Lymph node section stained with H&E, from a whole-slide image of a breast-cancer sentinel node. Magnification about 10×, about 0.51 mm across the frame.
Question: 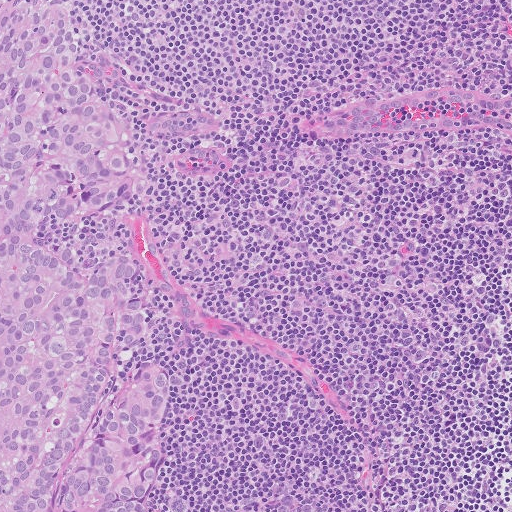
Estimate the proportion of this field that is metastatic tumour.

Choices:
 (A) about 50% or more
 (B) about 5% or less
 (C) none: no tumour is outlined
 (D) about 25% to 45%
 (E) about 10% to 20%

Answer: (D) about 25% to 45%
About 25% of the field is tumour.
One metastatic tumour region; its boundary, reduced to 11 corners and listed clockwise: (0, 0), (58, 3), (125, 56), (137, 110), (136, 198), (64, 235), (144, 258), (172, 405), (155, 486), (188, 508), (0, 511).